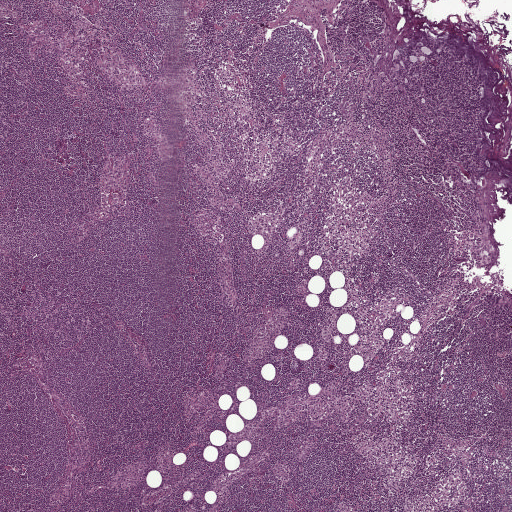
This is a crop of a whole-slide image: an H&E-stained breast-cancer sentinel lymph node section at roughly 2.5× magnification (the crop spans about 2.0 mm).